Image:
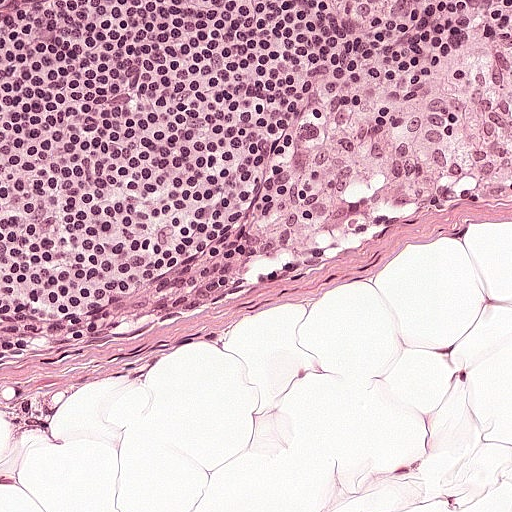
This is a crop of a whole-slide image: an H&E-stained breast-cancer sentinel lymph node section at roughly 20× magnification (the crop spans about 0.25 mm).
Question:
Is there metastatic carcinoma in this field?
Answer:
No. No metastatic tumour is outlined in this field.